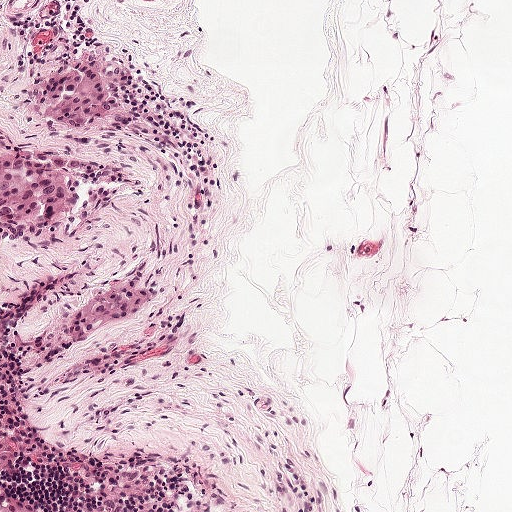
A 0.5-mm field of an H&E-stained sentinel lymph node from a breast-cancer patient (whole-slide image), shown at about 10×.
Question: Is there metastatic carcinoma in this field?
Answer: Yes.
Boundaries of five metastatic tumour regions, simplified and listed clockwise, largest first: region 1: (82, 56), (96, 65), (119, 90), (120, 104), (110, 116), (66, 133), (54, 129), (44, 120), (39, 112), (38, 98), (48, 76); region 2: (0, 147), (16, 158), (30, 159), (50, 168), (64, 178), (72, 188), (70, 208), (48, 220), (19, 221), (0, 214); region 3: (138, 270), (152, 290), (154, 298), (148, 304), (120, 321), (96, 342), (87, 345), (67, 344), (60, 330), (68, 311), (81, 300), (122, 275); region 4: (0, 348), (22, 435), (22, 452), (17, 453), (10, 474), (0, 483); region 5: (0, 488), (5, 492), (7, 494), (9, 494), (9, 495), (20, 503), (22, 504), (28, 509), (31, 510), (32, 511), (0, 511).
About 5% of this field is tumour.